Question: 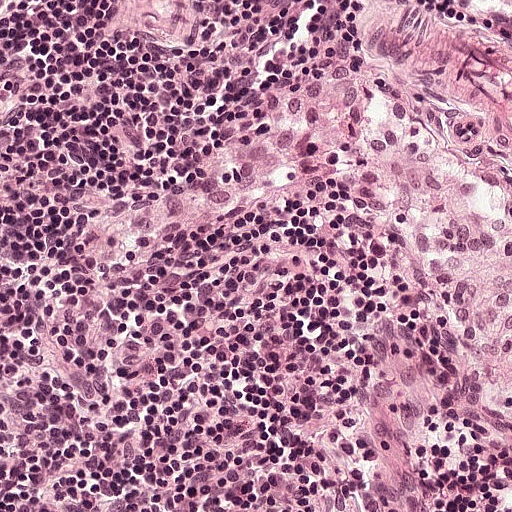
At roughly what magnification is this field shown?

Choices:
 (A) about 40×
 (B) about 10×
 (C) about 2.5×
 (D) about 20×
 (E) about 5×

Answer: (D) about 20×
A 0.25-mm field of an H&E-stained sentinel lymph node from a breast-cancer patient (whole-slide image), shown at about 20×.
Question: 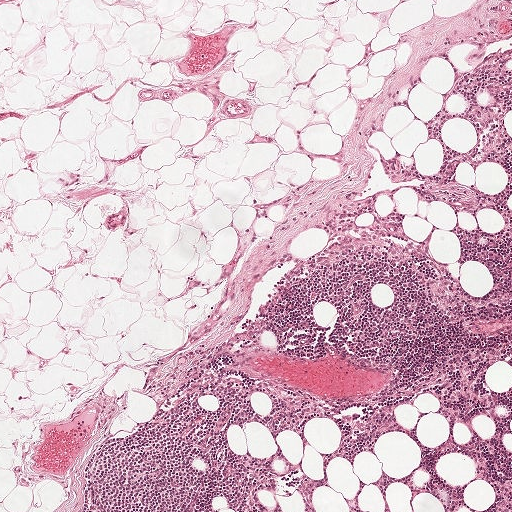
At roughly what magnification is this field shown?

Choices:
 (A) about 2.5×
 (B) about 40×
 (C) about 20×
 (D) about 5×
 (E) about 10×

Answer: (D) about 5×
This is a crop of a whole-slide image: an H&E-stained breast-cancer sentinel lymph node section at roughly 5× magnification (the crop spans about 1 mm).
Question: 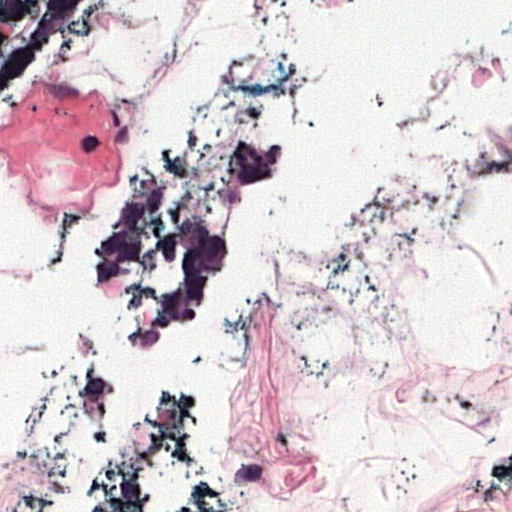
At roughly what magnification is this field shown?

Choices:
 (A) about 10×
 (B) about 40×
 (C) about 5×
 (D) about 2.5×
 (E) about 20×

Answer: (B) about 40×
H&E-stained section of a sentinel lymph node (breast cancer), from a whole-slide image, viewed at about 40×: the field is about 0.12 mm across.
Two metastatic tumour regions, each outlined as a closed clockwise path in crop pixels (x, y), largest first: region 1: (303, 111), (252, 249), (128, 409), (74, 422), (88, 245), (148, 153); region 2: (317, 0), (362, 0), (364, 7).
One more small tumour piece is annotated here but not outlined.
About 15% of this field is tumour.
Question: 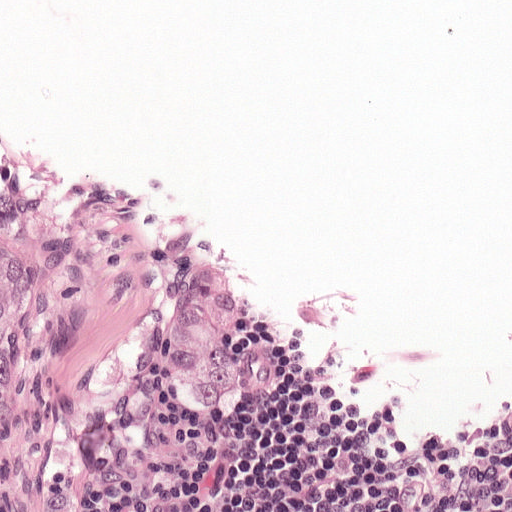
At roughly what magnification is this field shown?

Choices:
 (A) about 2.5×
 (B) about 5×
 (C) about 20×
 (D) about 10×
 (E) about 40×

Answer: (C) about 20×
Lymph node section stained with H&E, from a whole-slide image of a breast-cancer sentinel node. Magnification about 20×, about 0.25 mm across the frame.
Boundaries of three metastatic tumour regions, simplified and listed clockwise, largest first: region 1: (194, 260), (236, 274), (244, 312), (247, 388), (217, 412), (182, 396), (158, 364), (160, 326), (168, 290); region 2: (8, 184), (39, 217), (39, 363), (24, 410), (0, 411), (0, 191); region 3: (61, 477), (78, 491), (78, 511), (36, 511), (45, 484).
The annotated tumour makes up about 5% of the crop.